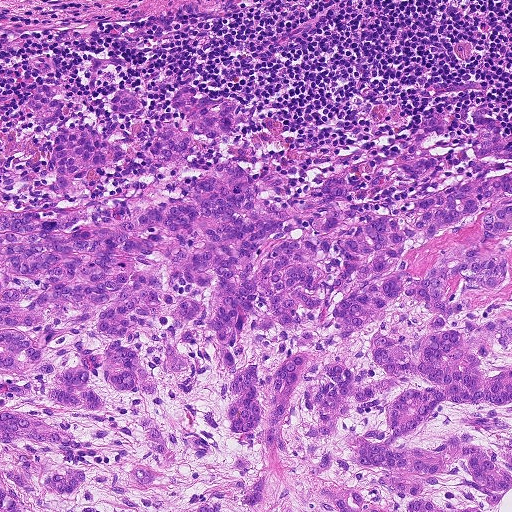
H&E-stained section of a sentinel lymph node (breast cancer), from a whole-slide image, viewed at about 10×: the field is about 0.46 mm across.
Boundaries of two metastatic tumour regions, simplified and listed clockwise, largest first: region 1: (494, 101), (502, 136), (510, 121), (511, 511), (0, 511), (0, 204), (135, 212), (186, 194), (253, 142), (240, 167), (276, 169), (286, 179), (276, 195), (290, 196), (368, 158), (437, 107), (448, 124), (425, 140), (440, 168), (430, 187), (461, 178), (474, 104); region 2: (35, 80), (50, 84), (54, 100), (73, 104), (66, 121), (94, 129), (110, 122), (108, 105), (117, 89), (135, 89), (152, 121), (187, 128), (170, 95), (185, 86), (253, 108), (232, 136), (128, 178), (120, 168), (92, 171), (66, 190), (42, 172), (41, 126), (18, 106).
Tumour covers about 70% of the frame.